Question: 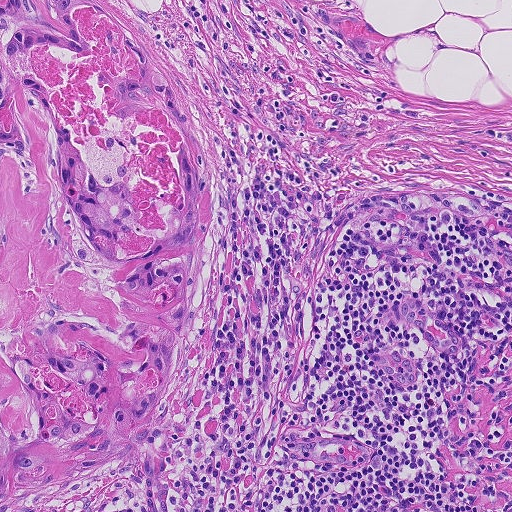
Lymph node section stained with H&E, from a whole-slide image of a breast-cancer sentinel node. Magnification about 10×, about 0.46 mm across the frame.
Roughly what share of this field is metastatic tumour?

Choices:
 (A) about 5% or less
 (B) about 10% to 20%
 (C) about 50% or more
 (D) none: no tumour is outlined
 (E) about 25% to 45%

Answer: (E) about 25% to 45%
About 35% of the field is tumour.
One metastatic tumour region; its boundary, reduced to 10 corners and listed clockwise: (0, 0), (99, 0), (149, 41), (190, 103), (211, 175), (211, 224), (164, 399), (176, 431), (24, 511), (0, 511).